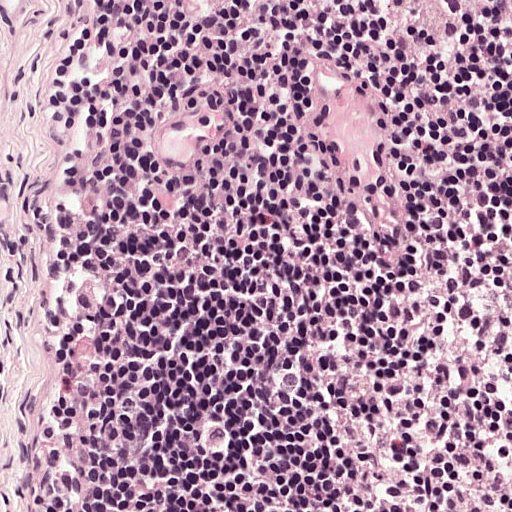
Lymph node section stained with H&E, from a whole-slide image of a breast-cancer sentinel node. Magnification about 20×, about 0.25 mm across the frame.